Question: 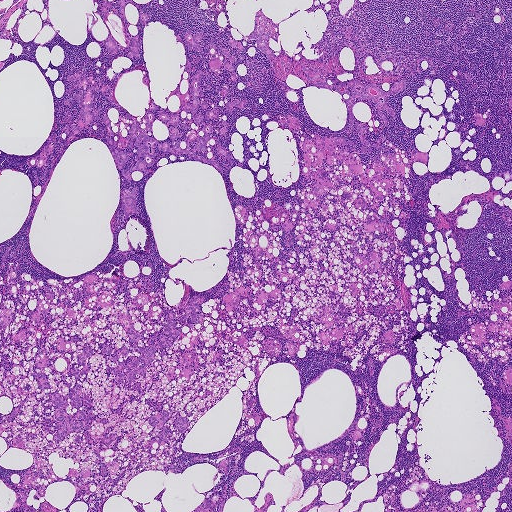
H&E-stained section of a sentinel lymph node (breast cancer), from a whole-slide image, viewed at about 2.5×: the field is about 1.9 mm across.
Estimate the proportion of this field that is metastatic tumour.

Choices:
 (A) about 5% or less
 (B) about 25% to 45%
 (C) about 10% to 20%
 (D) about 50% or more
 (E) none: no tumour is outlined

Answer: (A) about 5% or less
Outlines of eight tumour regions, largest first (closed clockwise paths, crop pixels): region 1: (321, 64), (327, 66), (326, 73), (321, 78), (332, 85), (353, 78), (364, 84), (373, 82), (385, 91), (404, 79), (404, 91), (388, 99), (396, 118), (382, 109), (389, 128), (371, 103), (359, 101), (354, 105), (352, 111), (365, 127), (364, 136), (370, 142), (370, 151), (365, 154), (360, 152), (362, 145), (354, 123), (350, 128), (347, 109), (340, 94), (306, 80), (300, 65), (320, 69); region 2: (264, 18), (268, 25), (263, 26), (265, 32), (271, 30), (272, 32), (268, 42), (268, 44), (274, 52), (273, 60), (271, 61), (269, 61), (264, 52), (257, 49), (258, 39), (248, 39), (245, 35), (248, 35), (253, 29), (255, 24), (255, 26), (262, 24), (262, 19); region 3: (162, 410), (168, 411), (169, 418), (164, 423), (165, 426), (169, 431), (169, 434), (165, 443), (160, 444), (158, 442), (160, 430), (157, 426), (152, 426), (147, 422), (150, 417), (156, 415); region 4: (212, 41), (216, 45), (221, 46), (223, 47), (226, 51), (233, 55), (236, 59), (236, 62), (233, 63), (231, 62), (227, 60), (233, 65), (234, 68), (232, 73), (236, 76), (236, 79), (235, 80), (232, 80), (230, 79), (229, 72), (225, 69), (223, 67), (223, 62), (224, 57), (219, 52), (215, 48), (210, 48), (210, 45), (210, 43); region 5: (118, 0), (131, 0), (139, 7), (138, 9), (139, 12), (144, 13), (148, 12), (150, 13), (150, 15), (150, 18), (148, 19), (147, 21), (148, 26), (146, 26), (142, 25), (139, 21), (138, 12), (135, 8), (130, 3), (128, 3), (125, 7), (125, 14), (127, 23), (123, 21), (120, 15); region 6: (190, 29), (193, 35), (197, 31), (202, 33), (203, 37), (202, 40), (197, 41), (203, 50), (201, 52), (194, 50), (187, 45), (184, 38), (186, 30); region 7: (34, 371), (44, 372), (50, 385), (49, 388), (42, 390), (36, 388), (38, 384), (30, 375); region 8: (208, 499), (212, 501), (214, 503), (214, 507), (214, 510), (212, 511), (194, 511), (194, 509), (196, 506), (205, 500).
Two more tumour regions are annotated: one covers under 5% of the frame and lies mostly in its top left; one covers under 5% of the frame and lies mostly in its bottom left.
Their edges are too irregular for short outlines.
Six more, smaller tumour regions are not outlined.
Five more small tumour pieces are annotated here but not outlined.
About 5% of the field is tumour.